Image:
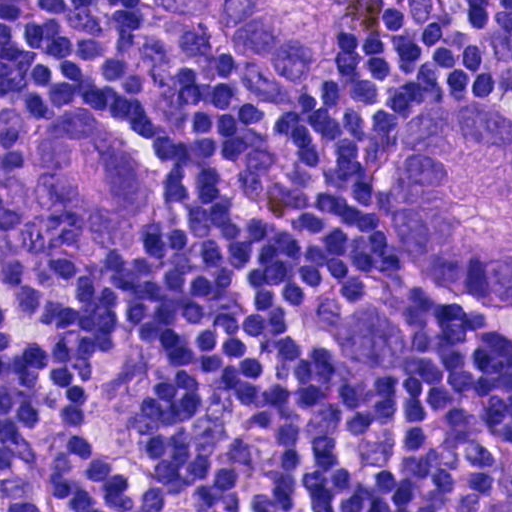
This is a crop of a whole-slide image: an H&E-stained breast-cancer sentinel lymph node section at roughly 40× magnification (the crop spans about 0.12 mm).
Question:
Which parts of this field are metastatic tumour? Answer with the outline of each region, in pixels.
Answer:
Outlines of three tumour regions, largest first (closed clockwise paths, crop pixels): region 1: (450, 92), (511, 107), (511, 317), (497, 318), (441, 295), (399, 249), (370, 198), (384, 138); region 2: (46, 111), (108, 116), (151, 148), (167, 200), (149, 257), (88, 244), (34, 211), (5, 156); region 3: (148, 0), (351, 0), (346, 80), (294, 113), (238, 92), (211, 37), (154, 16).
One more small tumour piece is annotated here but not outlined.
About 20% of the image area is annotated as tumour.